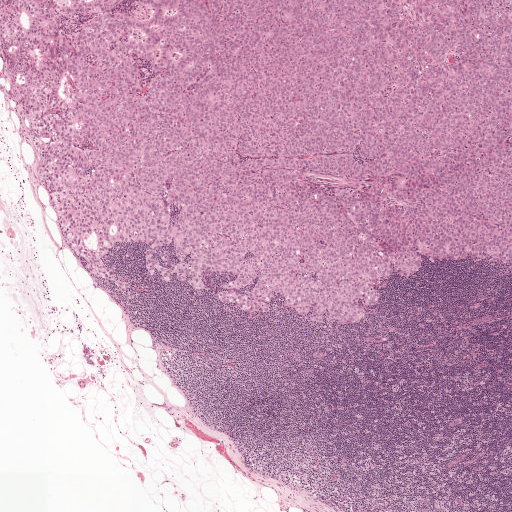
H&E-stained section of a sentinel lymph node (breast cancer), from a whole-slide image, viewed at about 2.5×: the field is about 2.0 mm across.
Metastatic tumour outline, simplified to 24 points and listed clockwise in crop pixels (x, y): (0, 0), (511, 0), (511, 264), (422, 257), (418, 273), (381, 282), (380, 302), (339, 327), (296, 316), (276, 295), (261, 314), (215, 300), (234, 276), (207, 272), (203, 291), (164, 284), (148, 275), (137, 243), (103, 259), (127, 279), (122, 293), (91, 275), (65, 239), (4, 60).
About 50% of the image area is annotated as tumour.